Lymph node section stained with H&E, from a whole-slide image of a breast-cancer sentinel node. Magnification about 10×, about 0.46 mm across the frame.
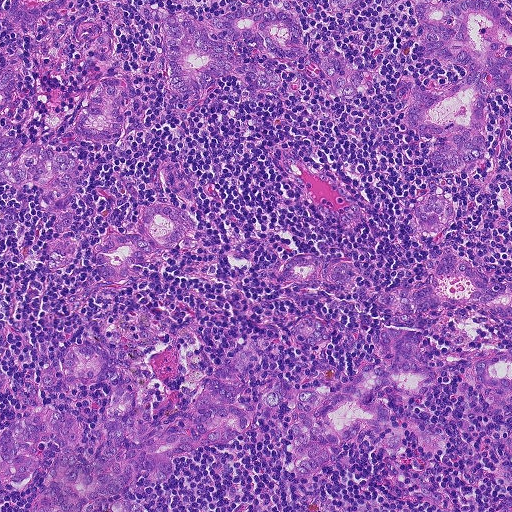
The eight largest tumour regions' boundaries, simplified and listed clockwise, largest first: region 1: (258, 335), (242, 370), (236, 406), (254, 413), (245, 429), (177, 460), (174, 478), (157, 484), (141, 474), (116, 498), (133, 501), (146, 511), (102, 511), (98, 498), (84, 510), (30, 511), (56, 446), (38, 442), (36, 478), (20, 488), (0, 478), (0, 427), (10, 420), (46, 406), (80, 421), (86, 438), (99, 418), (112, 381), (76, 386), (62, 374), (58, 356), (71, 342), (89, 338), (107, 344), (134, 389), (130, 407), (155, 394), (153, 421), (187, 408), (222, 366); region 2: (381, 0), (447, 0), (448, 5), (490, 0), (511, 24), (511, 104), (498, 90), (486, 98), (489, 155), (477, 162), (435, 169), (428, 157), (440, 149), (434, 136), (408, 123), (410, 81), (437, 91), (465, 81), (466, 67), (422, 59), (416, 47), (413, 6), (399, 1), (381, 11); region 3: (149, 4), (162, 14), (204, 18), (274, 6), (287, 12), (311, 49), (352, 62), (362, 88), (352, 98), (338, 94), (310, 62), (281, 59), (243, 40), (230, 45), (280, 72), (283, 86), (256, 88), (216, 74), (203, 80), (192, 106), (178, 109), (168, 100), (164, 44), (146, 18); region 4: (378, 323), (415, 328), (423, 362), (437, 372), (432, 385), (418, 398), (400, 396), (382, 388), (375, 396), (389, 408), (407, 442), (394, 457), (372, 428), (355, 433), (315, 474), (298, 481), (290, 444), (294, 426), (292, 390), (353, 378), (366, 364), (384, 362), (376, 344); region 5: (0, 127), (6, 137), (64, 153), (77, 162), (81, 176), (70, 206), (74, 220), (72, 235), (78, 249), (71, 264), (56, 268), (43, 261), (44, 246), (56, 226), (56, 211), (46, 210), (39, 196), (36, 181), (20, 186), (6, 184), (0, 177); region 6: (450, 256), (479, 272), (489, 284), (511, 282), (511, 317), (495, 319), (483, 310), (495, 302), (448, 307), (418, 316), (401, 314), (372, 300), (375, 290), (421, 286), (432, 276), (436, 261); region 7: (158, 203), (173, 205), (188, 212), (200, 240), (188, 249), (157, 247), (129, 277), (114, 281), (99, 276), (93, 262), (92, 247), (122, 236), (138, 236), (135, 221), (142, 208); region 8: (112, 76), (125, 83), (127, 98), (118, 110), (124, 125), (118, 140), (103, 142), (74, 134), (76, 118), (83, 104), (87, 90), (96, 78).
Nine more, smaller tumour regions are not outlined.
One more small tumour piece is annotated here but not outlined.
The annotated tumour makes up about 30% of the crop.